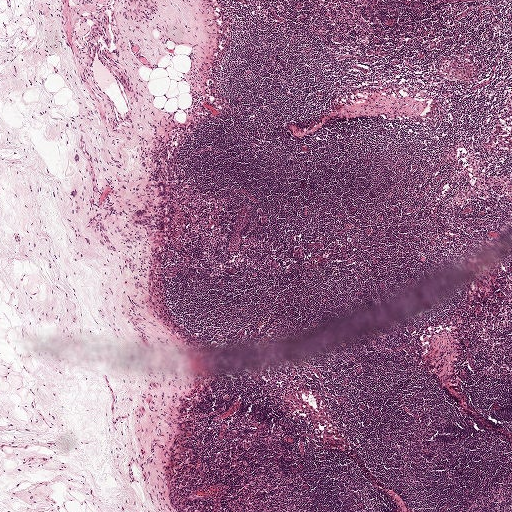
This is a crop of a whole-slide image: an H&E-stained breast-cancer sentinel lymph node section at roughly 2.5× magnification (the crop spans about 2.0 mm).
Metastatic tumour outline, simplified to 10 points and listed clockwise in crop pixels (x, y): (159, 181), (161, 181), (167, 186), (167, 195), (165, 196), (162, 196), (159, 195), (156, 188), (156, 186), (157, 183).
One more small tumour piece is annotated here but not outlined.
Tumour covers under 5% of the frame.